Lymph node section stained with H&E, from a whole-slide image of a breast-cancer sentinel node. Magnification about 5×, about 0.93 mm across the frame.
Image:
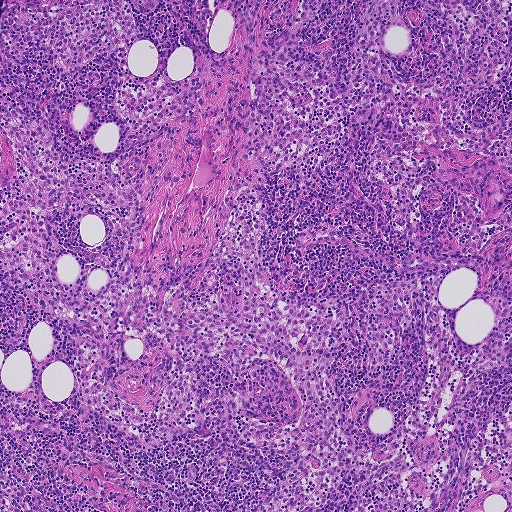
Question:
Does this lymph node field contain metastatic tumour?
Answer:
No, this field holds no outlined metastasis.